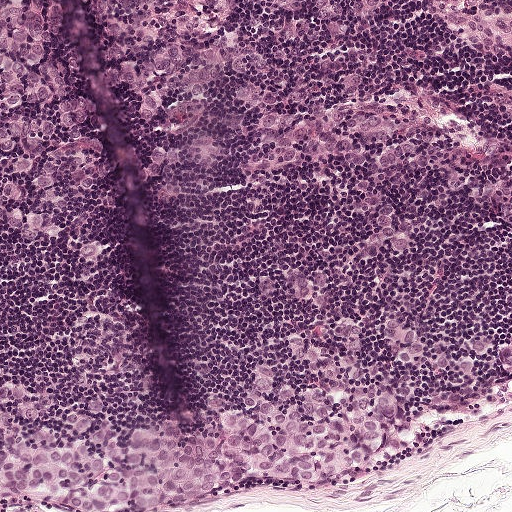
Lymph node section stained with H&E, from a whole-slide image of a breast-cancer sentinel node. Magnification about 10×, about 0.5 mm across the frame.
This field holds annotated metastatic tumour.
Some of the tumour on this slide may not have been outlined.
Tumour region outline (a closed clockwise path, crop pixels): (0, 0), (39, 0), (60, 86), (92, 142), (108, 203), (130, 212), (152, 202), (140, 131), (119, 54), (93, 0), (225, 0), (243, 77), (242, 110), (227, 132), (177, 172), (144, 216), (107, 231), (74, 232), (3, 207).
The annotated tumour makes up about 15% of the crop.